A 0.93-mm field of an H&E-stained sentinel lymph node from a breast-cancer patient (whole-slide image), shown at about 5×.
Question: 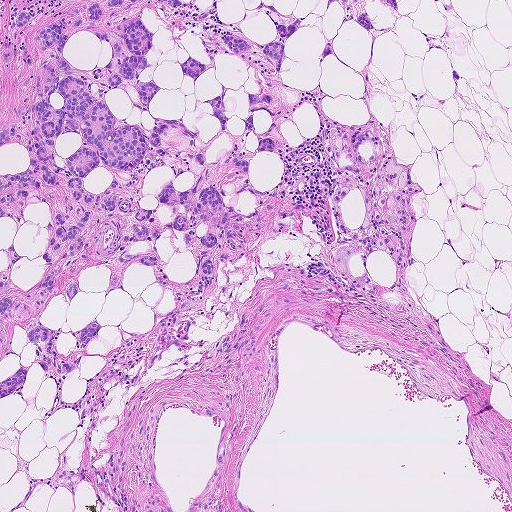
Estimate the proportion of this field that is metastatic tumour.

Choices:
 (A) about 50% or more
 (B) about 5% or less
 (C) about 10% to 20%
 (D) none: no tumour is outlined
 (E) about 25% to 45%

Answer: (E) about 25% to 45%
Outlines of six tumour regions, largest first (closed clockwise paths, crop pixels): region 1: (125, 0), (115, 23), (203, 64), (224, 32), (277, 36), (247, 9), (262, 3), (303, 20), (278, 74), (214, 54), (225, 113), (271, 94), (277, 123), (202, 188), (260, 215), (244, 252), (219, 241), (205, 277), (167, 230), (167, 288), (97, 214), (70, 304), (5, 295), (28, 330), (100, 328), (71, 376), (38, 361), (0, 398), (0, 318), (0, 128), (32, 129), (33, 34); region 2: (327, 0), (366, 0), (364, 1), (366, 9), (373, 22), (373, 30), (365, 30), (354, 19), (344, 22), (334, 38), (335, 50), (332, 55), (323, 61), (320, 61), (320, 56), (326, 42), (322, 18); region 3: (15, 0), (20, 0), (18, 9), (25, 9), (29, 12), (28, 24), (16, 30), (12, 25); region 4: (8, 40), (15, 50), (11, 62), (0, 67), (0, 58); region 5: (155, 0), (184, 0), (191, 4), (188, 7), (183, 9), (172, 8), (160, 3); region 6: (377, 0), (396, 0), (397, 4), (397, 11), (390, 7), (380, 1).
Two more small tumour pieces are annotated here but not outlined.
About 25% of the field is tumour.